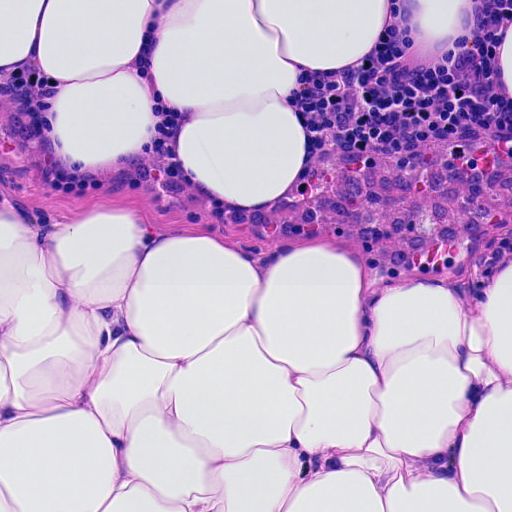
A 0.23-mm field of an H&E-stained sentinel lymph node from a breast-cancer patient (whole-slide image), shown at about 20×.